H&E-stained section of a sentinel lymph node (breast cancer), from a whole-slide image, viewed at about 5×: the field is about 1 mm across.
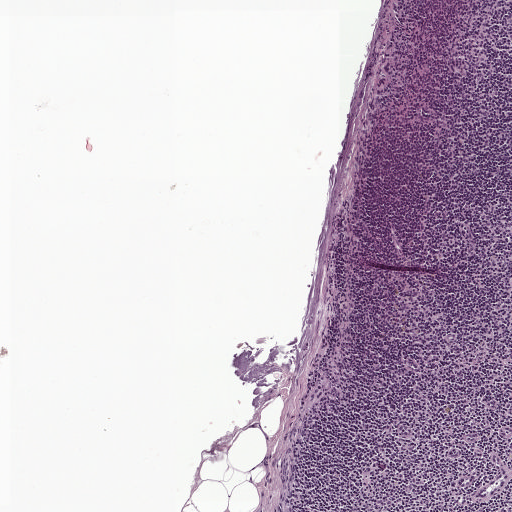
Tumour region outline (a closed clockwise path, crop pixels): (320, 383), (323, 388), (323, 397), (312, 408), (304, 413), (305, 400), (311, 390).
Under 5% of the image area is annotated as tumour.